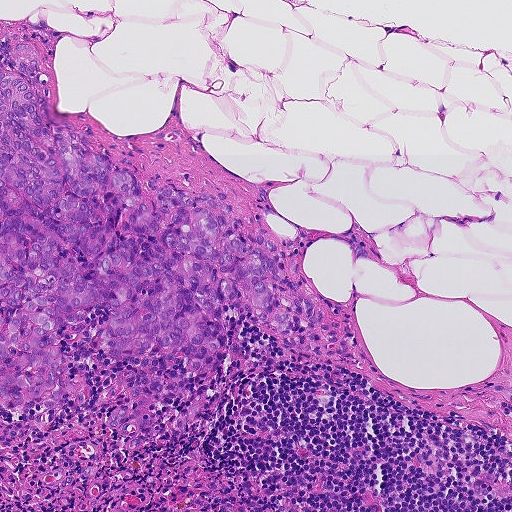
A 0.46-mm field of an H&E-stained sentinel lymph node from a breast-cancer patient (whole-slide image), shown at about 10×.
Boundaries of two metastatic tumour regions, simplified and listed clockwise, largest first: region 1: (23, 43), (48, 116), (134, 175), (149, 206), (166, 182), (218, 193), (244, 226), (294, 240), (301, 292), (350, 329), (359, 362), (286, 352), (248, 302), (222, 317), (230, 352), (212, 372), (110, 357), (100, 308), (58, 333), (83, 405), (72, 392), (60, 410), (3, 407), (0, 50); region 2: (128, 369), (135, 374), (130, 380), (128, 387), (136, 386), (142, 388), (142, 396), (129, 405), (130, 412), (118, 431), (110, 431), (107, 424), (108, 416), (125, 398), (124, 390), (116, 377), (120, 370).
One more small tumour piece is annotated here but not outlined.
About 25% of this field is tumour.